Lymph node section stained with H&E, from a whole-slide image of a breast-cancer sentinel node. Magnification about 10×, about 0.46 mm across the frame.
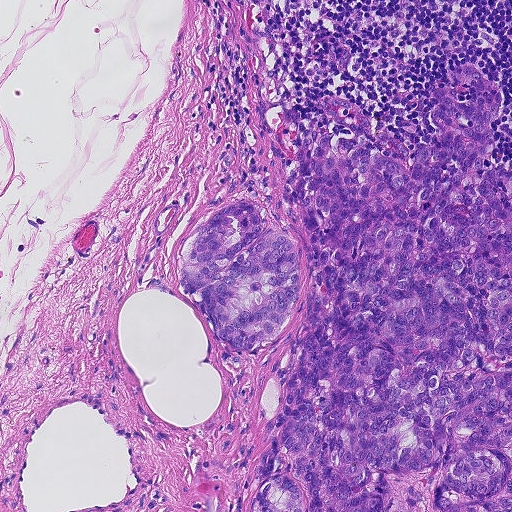
Boundaries of two metastatic tumour regions, simplified and listed clockwise, largest first: region 1: (471, 64), (501, 88), (490, 160), (509, 169), (511, 511), (251, 511), (267, 481), (253, 472), (284, 403), (272, 366), (291, 362), (305, 316), (304, 213), (281, 197), (299, 162), (381, 152), (410, 174), (417, 146), (440, 140), (432, 90), (453, 87), (451, 72); region 2: (232, 202), (258, 204), (271, 226), (292, 241), (298, 252), (300, 278), (291, 316), (271, 350), (238, 351), (217, 337), (195, 304), (184, 296), (178, 272), (180, 258), (203, 225).
Tumour covers about 35% of the frame.